Image:
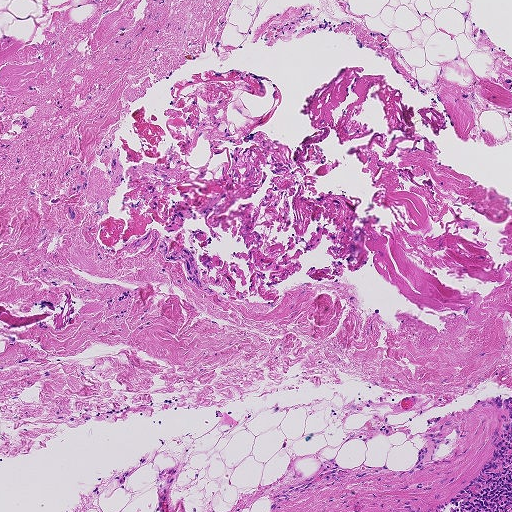
Lymph node section stained with H&E, from a whole-slide image of a breast-cancer sentinel node. Magnification about 5×, about 0.93 mm across the frame.
Question:
Is there metastatic carcinoma in this field?
Answer:
No. No metastatic tumour is outlined in this field.